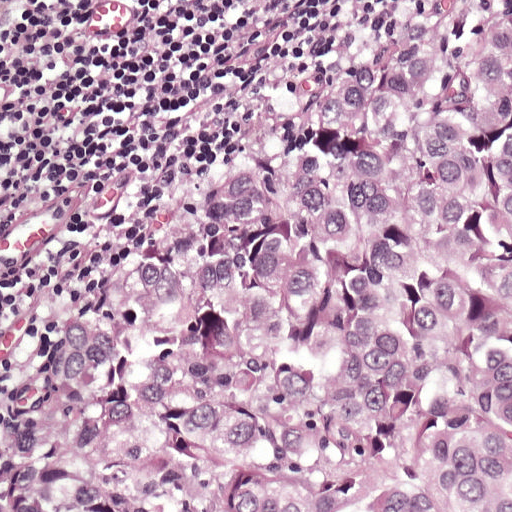
This is a crop of a whole-slide image: an H&E-stained breast-cancer sentinel lymph node section at roughly 20× magnification (the crop spans about 0.25 mm).
Metastatic tumour outline, simplified to 6 points and listed clockwise in crop pixels (x, y): (338, 0), (511, 0), (511, 511), (0, 511), (0, 375), (148, 186).
About 80% of this field is tumour.